Question: 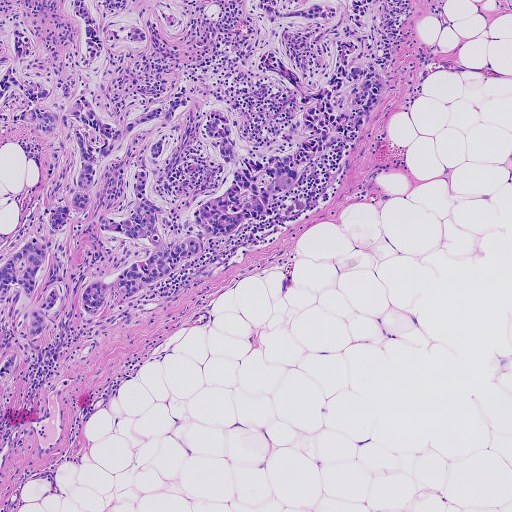
Lymph node section stained with H&E, from a whole-slide image of a breast-cancer sentinel node. Magnification about 5×, about 0.93 mm across the frame.
Roughly what share of this field is metastatic tumour?

Choices:
 (A) about 50% or more
 (B) about 10% to 20%
 (C) about 25% to 45%
 (D) about 5% or less
 (E) none: no tumour is outlined

Answer: (C) about 25% to 45%
About 30% of the field is tumour.
Metastatic tumour outline, simplified to 21 points and listed clockwise in crop pixels (x, y): (0, 0), (186, 0), (184, 89), (262, 145), (300, 110), (247, 74), (262, 38), (246, 0), (380, 0), (386, 84), (367, 122), (264, 218), (94, 318), (76, 307), (0, 401), (0, 262), (82, 160), (68, 142), (51, 178), (50, 139), (0, 120).